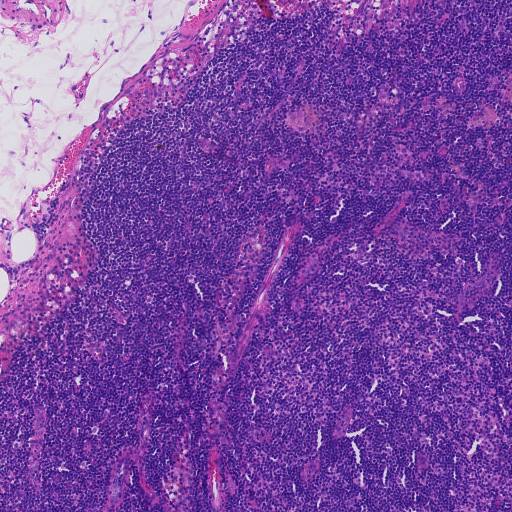
Lymph node section stained with H&E, from a whole-slide image of a breast-cancer sentinel node. Magnification about 5×, about 0.93 mm across the frame.